Lymph node section stained with H&E, from a whole-slide image of a breast-cancer sentinel node. Magnification about 5×, about 1 mm across the frame.
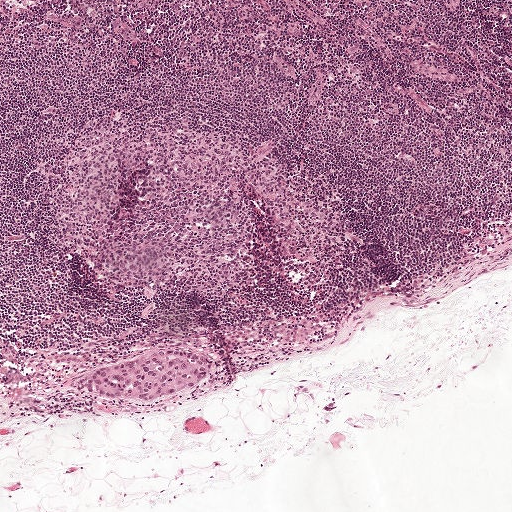
Question: Trace the edge of each tumour region in this crop, as (x, y) pixel points.
Answer: One metastatic tumour region; its boundary, reduced to 11 corners and listed clockwise: (153, 348), (184, 351), (209, 359), (213, 366), (212, 374), (195, 393), (153, 409), (111, 405), (79, 385), (77, 376), (84, 368).
Tumour covers under 5% of the frame.